Image:
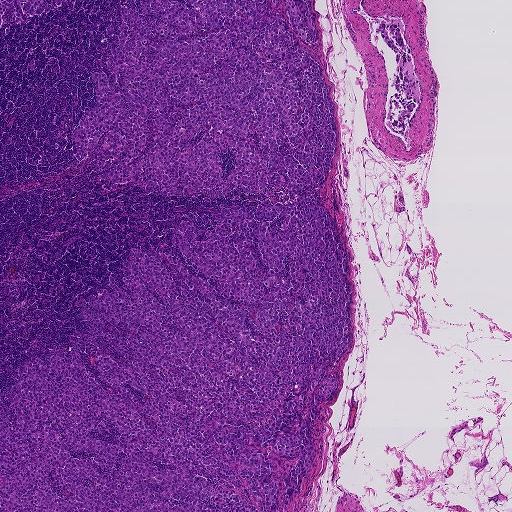
H&E-stained section of a sentinel lymph node (breast cancer), from a whole-slide image, viewed at about 2.5×: the field is about 1.9 mm across.
Question:
Where is the metastatic tumour in this field? Give each region's outline as (x, y) pixel points.
Answer:
Boundaries of three metastatic tumour regions, simplified and listed clockwise, largest first: region 1: (120, 7), (316, 13), (353, 303), (312, 468), (285, 505), (298, 456), (258, 450), (278, 511), (0, 511), (0, 400), (79, 339), (114, 393), (95, 354), (131, 363), (80, 315), (110, 276), (128, 294), (134, 248), (189, 289), (164, 252), (219, 282), (182, 221), (249, 209), (253, 228), (289, 234), (285, 214), (256, 213), (296, 200), (282, 178), (164, 196), (105, 177), (106, 132), (75, 157); region 2: (396, 21), (403, 51), (410, 49), (411, 59), (402, 74), (408, 70), (411, 84), (418, 82), (410, 88), (416, 102), (403, 122), (406, 135), (393, 132), (390, 125), (396, 130), (401, 127), (392, 126), (389, 119), (393, 112), (391, 122), (397, 119), (398, 111), (403, 110), (399, 102), (400, 109), (388, 106), (390, 96), (396, 101), (393, 94), (399, 93), (394, 86), (402, 57), (397, 63), (400, 53), (378, 33), (381, 23); region 3: (0, 0), (50, 0), (47, 6), (50, 6), (50, 9), (48, 11), (26, 16), (16, 4), (24, 21), (19, 24), (11, 19), (12, 12), (7, 6), (1, 16), (1, 25).
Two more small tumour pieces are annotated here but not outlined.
About 45% of the image area is annotated as tumour.